Question: 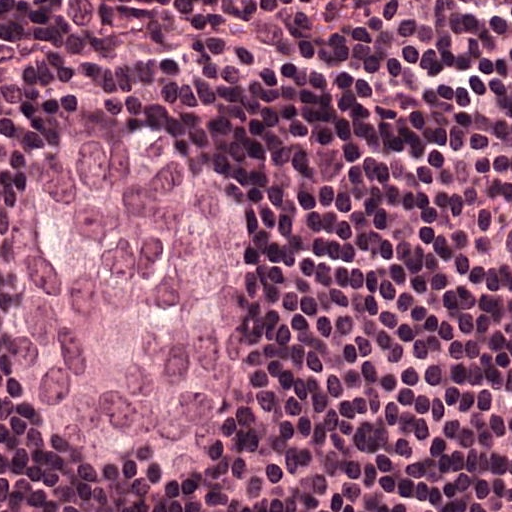
Which magnification is this H&E lymph node field most likely shown at?

Choices:
 (A) about 20×
 (B) about 5×
 (C) about 2.5×
 (D) about 40×
 (E) about 10×

Answer: (D) about 40×
H&E-stained section of a sentinel lymph node (breast cancer), from a whole-slide image, viewed at about 40×: the field is about 0.12 mm across.
Tumour region outline (a closed clockwise path, crop pixels): (149, 112), (201, 128), (256, 194), (261, 362), (244, 474), (228, 492), (169, 500), (122, 485), (67, 440), (26, 385), (0, 334), (0, 246), (35, 153), (85, 121).
Tumour covers about 30% of the frame.